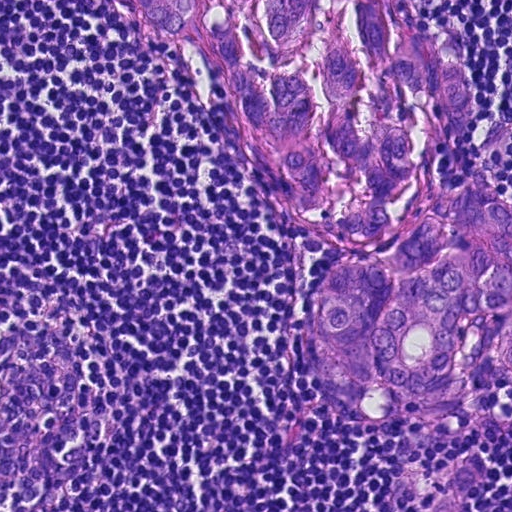
Lymph node section stained with H&E, from a whole-slide image of a breast-cancer sentinel node. Magnification about 20×, about 0.23 mm across the frame.
Metastatic tumour is annotated in this field.
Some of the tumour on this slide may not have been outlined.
The outlined metastatic tumour's edge, as a closed clockwise path of 17 points: (417, 0), (430, 15), (478, 94), (448, 160), (452, 184), (472, 173), (511, 194), (511, 431), (370, 426), (332, 400), (307, 362), (302, 310), (324, 268), (344, 256), (293, 218), (216, 79), (126, 3).
The annotated tumour makes up about 35% of the crop.